Image:
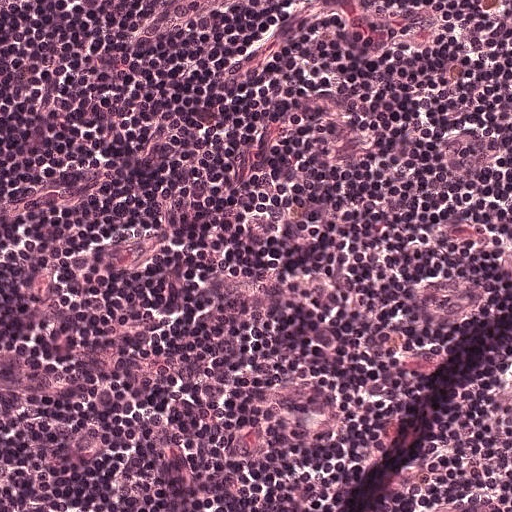
A 0.25-mm field of an H&E-stained sentinel lymph node from a breast-cancer patient (whole-slide image), shown at about 20×.
Question:
Does this lymph node field contain metastatic tumour?
Answer:
No: no metastatic tumour is outlined anywhere in this field.